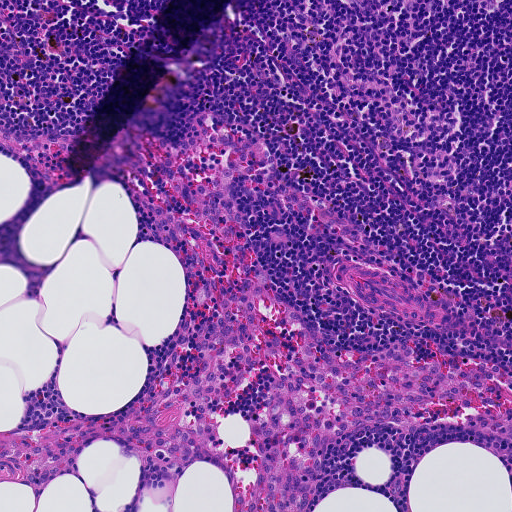
This is a crop of a whole-slide image: an H&E-stained breast-cancer sentinel lymph node section at roughly 10× magnification (the crop spans about 0.46 mm).